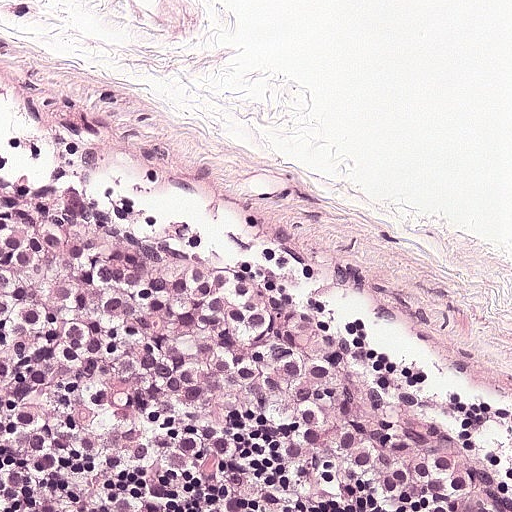
This is a crop of a whole-slide image: an H&E-stained breast-cancer sentinel lymph node section at roughly 20× magnification (the crop spans about 0.25 mm).
Question: Which parts of this field are metastatic tumour?
Answer: One metastatic tumour region; its boundary, reduced to 6 corners and listed clockwise: (0, 106), (166, 156), (316, 232), (511, 452), (511, 511), (0, 511).
About 55% of the image area is annotated as tumour.